Question: 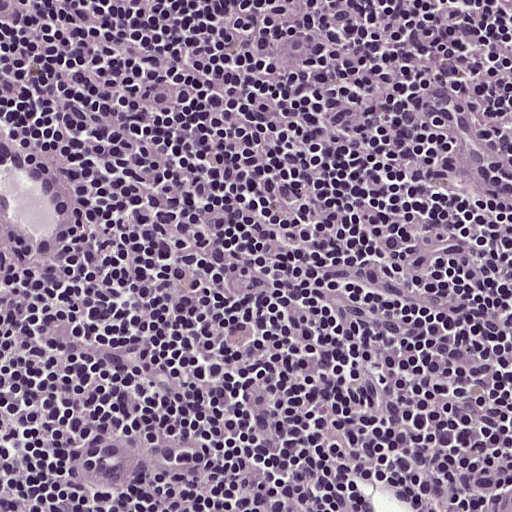
Which magnification is this H&E lymph node field most likely shown at?

Choices:
 (A) about 5×
 (B) about 40×
 (C) about 10×
 (D) about 20×
 (E) about 2.5×

Answer: (D) about 20×
H&E-stained section of a sentinel lymph node (breast cancer), from a whole-slide image, viewed at about 20×: the field is about 0.25 mm across.